Question: 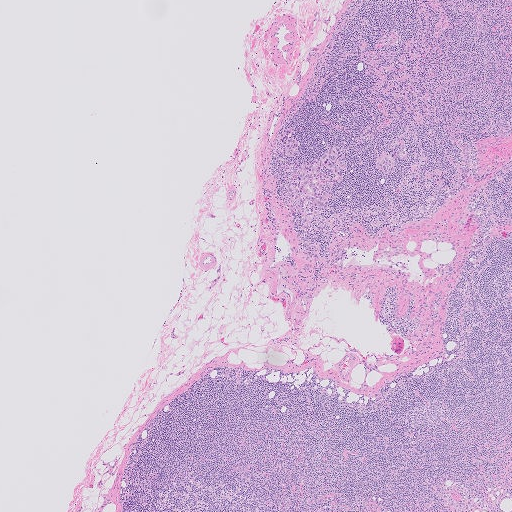
About what magnification does this crop show?

Choices:
 (A) about 20×
 (B) about 2.5×
 (C) about 5×
 (D) about 10×
 (E) about 40×

Answer: (B) about 2.5×
H&E-stained section of a sentinel lymph node (breast cancer), from a whole-slide image, viewed at about 2.5×: the field is about 2.0 mm across.
Outlines of four tumour regions, largest first (closed clockwise paths, crop pixels): region 1: (331, 145), (337, 145), (343, 152), (346, 164), (340, 182), (331, 188), (324, 186), (324, 189), (331, 192), (328, 209), (322, 210), (308, 206), (300, 211), (297, 209), (294, 218), (290, 217), (287, 210), (295, 206), (287, 191), (287, 184), (297, 181), (297, 168), (301, 163), (318, 158); region 2: (290, 127), (295, 129), (292, 135), (298, 139), (298, 146), (291, 157), (284, 156), (279, 150), (275, 137), (280, 131); region 3: (390, 151), (394, 161), (392, 174), (385, 175), (381, 170), (375, 167), (374, 164), (380, 154); region 4: (405, 142), (408, 153), (408, 157), (407, 160), (403, 161), (397, 159), (395, 155), (397, 148), (399, 145), (402, 143).
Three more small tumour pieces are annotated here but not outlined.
Under 5% of this field is tumour.